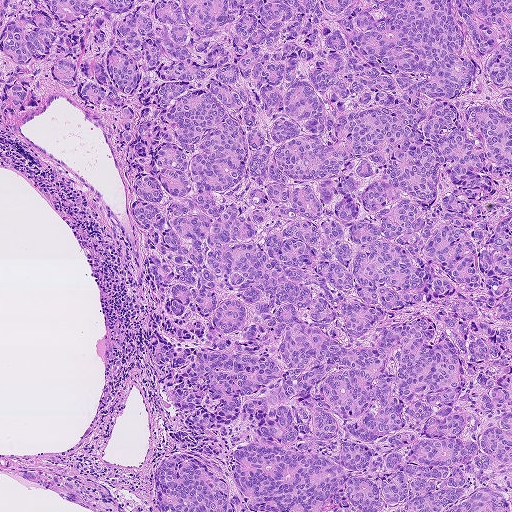
Lymph node section stained with H&E, from a whole-slide image of a breast-cancer sentinel node. Magnification about 5×, about 0.93 mm across the frame.
Question: Is any metastatic breast cancer visible in this crop?
Answer: Yes.
One metastatic tumour region; its boundary, reduced to 20 corners and listed clockwise: (0, 0), (511, 0), (511, 511), (152, 511), (154, 474), (174, 452), (163, 431), (190, 432), (162, 404), (149, 350), (147, 245), (130, 211), (136, 170), (121, 159), (118, 113), (81, 100), (38, 62), (40, 109), (14, 133), (0, 126).
The annotated tumour makes up about 75% of the crop.